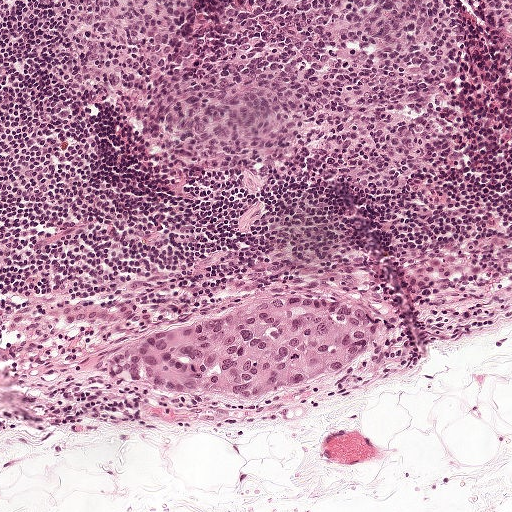
Lymph node section stained with H&E, from a whole-slide image of a breast-cancer sentinel node. Magnification about 10×, about 0.5 mm across the frame.
One metastatic tumour region; its boundary, reduced to 11 corners and listed clockwise: (260, 293), (323, 298), (373, 316), (381, 329), (380, 345), (344, 384), (260, 416), (176, 406), (113, 367), (109, 350), (123, 333).
About 10% of the image area is annotated as tumour.